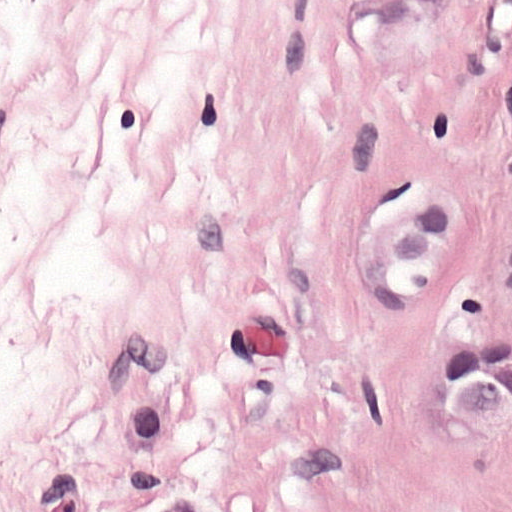
This is a crop of a whole-slide image: an H&E-stained breast-cancer sentinel lymph node section at roughly 40× magnification (the crop spans about 0.12 mm).
Question: Which parts of this field are metastatic tumour? Answer with the outline of each region, in pixels.
Answer: Outlines of two tumour regions, largest first (closed clockwise paths, crop pixels): region 1: (511, 318), (511, 483), (383, 429), (441, 351); region 2: (340, 0), (473, 0), (448, 52), (352, 74).
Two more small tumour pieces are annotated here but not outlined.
Tumour covers about 10% of the frame.

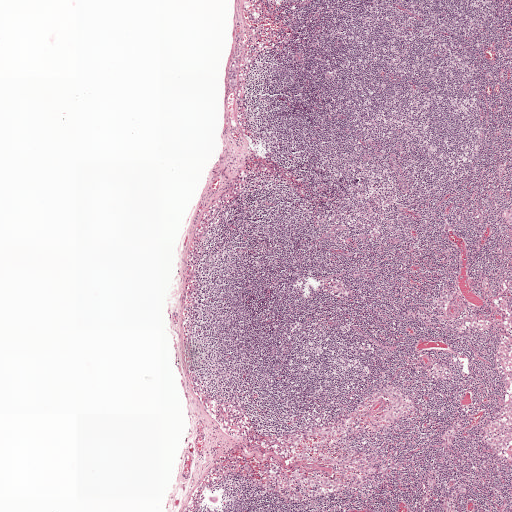
H&E-stained section of a sentinel lymph node (breast cancer), from a whole-slide image, viewed at about 2.5×: the field is about 2.0 mm across.
Question: Which parts of this field are metastatic tumour? Answer with the outline of each region, in pixels.
Answer: Metastatic tumour outline, simplified to 9 points and listed clockwise in crop pixels (x, y): (236, 59), (238, 62), (239, 74), (237, 87), (233, 90), (230, 88), (228, 82), (229, 69), (231, 63).
Under 5% of the image area is annotated as tumour.

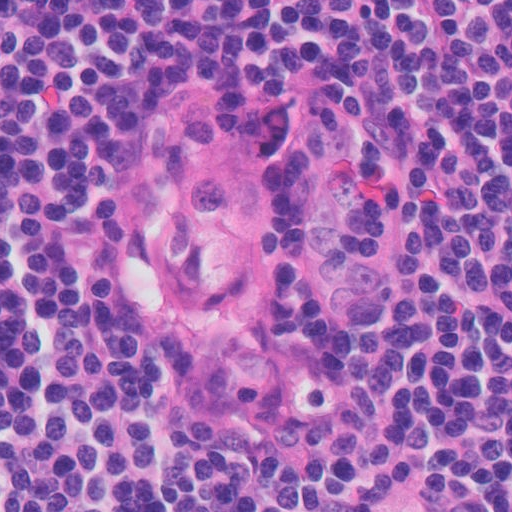
Lymph node section stained with H&E, from a whole-slide image of a breast-cancer sentinel node. Magnification about 40×, about 0.13 mm across the frame.
Question: Which parts of this field are metastatic tumour? Answer with the outline of each region, in pixels.
Answer: Metastatic tumour outline, simplified to 9 points and listed clockwise in crop pixels (x, y): (202, 84), (258, 137), (281, 230), (258, 365), (211, 371), (152, 336), (101, 252), (102, 139), (139, 94).
The annotated tumour makes up about 15% of the crop.

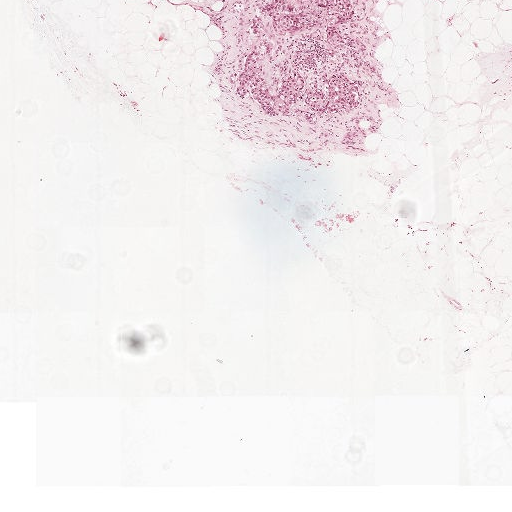
A 2.0-mm field of an H&E-stained sentinel lymph node from a breast-cancer patient (whole-slide image), shown at about 2.5×.
Question: Which parts of this field are metastatic tumour? Answer with the outline of each region, in pixels.
Answer: Boundaries of four metastatic tumour regions, simplified and listed clockwise, largest first: region 1: (262, 0), (351, 0), (354, 12), (342, 24), (349, 36), (348, 41), (336, 45), (332, 54), (327, 51), (328, 32), (319, 20), (304, 29), (278, 32), (273, 30), (266, 13), (260, 16), (259, 33), (252, 34), (248, 28), (250, 16), (259, 13); region 2: (259, 37), (270, 40), (274, 48), (270, 54), (258, 55), (261, 74), (274, 96), (272, 104), (275, 113), (273, 114), (268, 114), (262, 110), (259, 101), (253, 100), (249, 92), (240, 95), (234, 90), (231, 75), (233, 71), (240, 68), (246, 50); region 3: (332, 72), (338, 72), (359, 79), (360, 93), (355, 105), (324, 110), (323, 113), (319, 113), (307, 105), (304, 94), (308, 89), (318, 87), (325, 93), (325, 79); region 4: (295, 69), (302, 74), (303, 81), (302, 91), (294, 100), (289, 111), (285, 112), (281, 112), (276, 106), (278, 98), (276, 96), (276, 92), (281, 82), (281, 76).
The annotated tumour makes up about 5% of the crop.